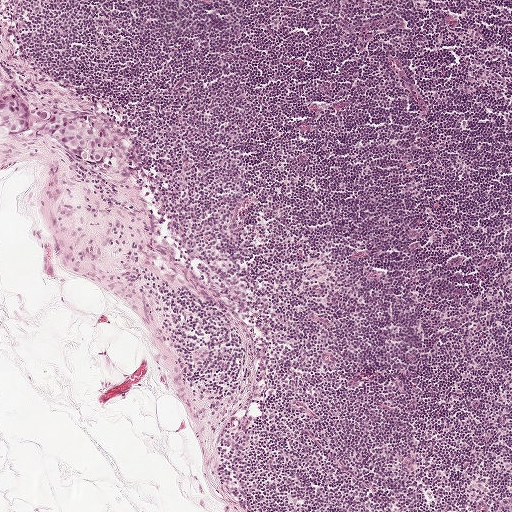
A 1-mm field of an H&E-stained sentinel lymph node from a breast-cancer patient (whole-slide image), shown at about 5×.
One metastatic tumour region; its boundary, reduced to 14 corners and listed clockwise: (0, 52), (26, 97), (41, 107), (91, 122), (114, 139), (118, 146), (117, 158), (114, 167), (102, 173), (96, 173), (85, 168), (68, 147), (30, 141), (1, 125).
Under 5% of this field is tumour.